Question: 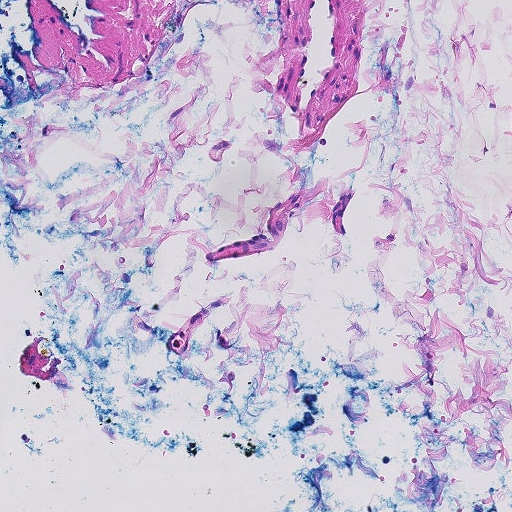
Which magnification is this H&E lymph node field most likely shown at?

Choices:
 (A) about 10×
 (B) about 20×
 (C) about 2.5×
 (D) about 40×
 (E) about 5×

Answer: (A) about 10×
H&E-stained section of a sentinel lymph node (breast cancer), from a whole-slide image, viewed at about 10×: the field is about 0.46 mm across.